This is a crop of a whole-slide image: an H&E-stained breast-cancer sentinel lymph node section at roughly 2.5× magnification (the crop spans about 1.9 mm).
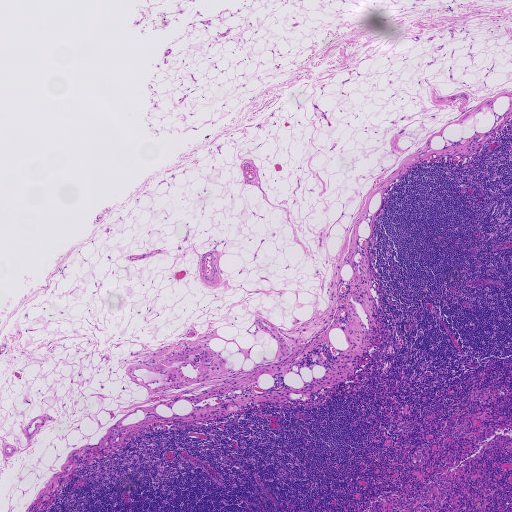
Metastatic tumour outline, simplified to 10 points and listed clockwise in crop pixels (x, y): (123, 426), (129, 427), (126, 433), (120, 436), (116, 442), (110, 443), (107, 443), (106, 440), (109, 433), (109, 430).
Under 5% of this field is tumour.